A 1-mm field of an H&E-stained sentinel lymph node from a breast-cancer patient (whole-slide image), shown at about 5×.
Question: 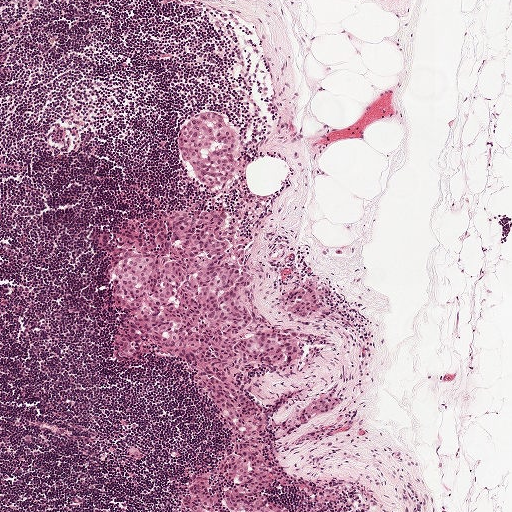
About how much of this crop is taken up by metastatic carcinoma?

Choices:
 (A) about 25% to 45%
 (B) about 50% or more
 (C) none: no tumour is outlined
 (D) about 10% to 20%
 (E) about 5% or less

Answer: (D) about 10% to 20%
About 15% of the field is tumour.
Boundaries of four metastatic tumour regions, simplified and listed clockwise, largest first: region 1: (186, 208), (216, 212), (254, 275), (246, 298), (255, 315), (300, 347), (288, 363), (243, 368), (276, 470), (264, 496), (284, 511), (181, 511), (189, 484), (225, 461), (230, 441), (218, 409), (180, 362), (112, 360), (126, 316), (110, 300), (106, 269), (118, 246), (147, 238), (151, 224); region 2: (204, 111), (210, 113), (227, 120), (234, 130), (240, 145), (240, 153), (232, 180), (226, 186), (216, 189), (202, 188), (184, 166), (178, 151), (177, 136), (184, 122); region 3: (306, 281), (313, 286), (324, 298), (324, 305), (320, 311), (297, 319), (286, 313), (283, 302), (288, 291); region 4: (334, 388), (341, 402), (313, 424), (298, 425), (295, 418), (299, 408), (319, 394).